Question: 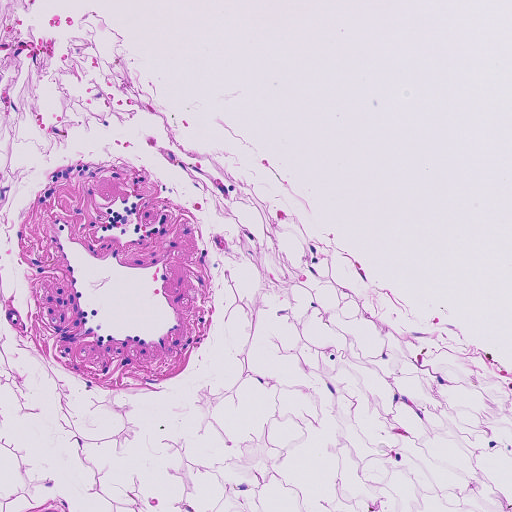
Which magnification is this H&E lymph node field most likely shown at?

Choices:
 (A) about 40×
 (B) about 20×
 (C) about 5×
 (D) about 2.5×
 (E) about 10×

Answer: (E) about 10×
A 0.46-mm field of an H&E-stained sentinel lymph node from a breast-cancer patient (whole-slide image), shown at about 10×.